Question: 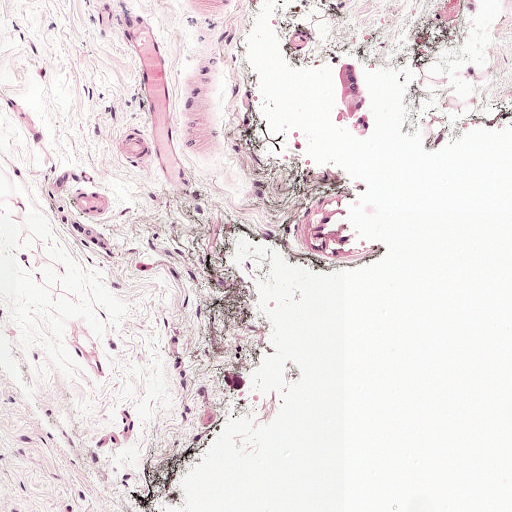
About what magnification does this crop show?

Choices:
 (A) about 40×
 (B) about 5×
 (C) about 20×
 (D) about 10×
 (E) about 2.5×

Answer: (D) about 10×
A 0.5-mm field of an H&E-stained sentinel lymph node from a breast-cancer patient (whole-slide image), shown at about 10×.
The outlined metastatic tumour's edge, as a closed clockwise path of 10 points: (361, 59), (361, 79), (373, 117), (373, 136), (357, 139), (348, 127), (334, 125), (340, 102), (334, 69), (340, 63).
Tumour covers under 5% of the frame.